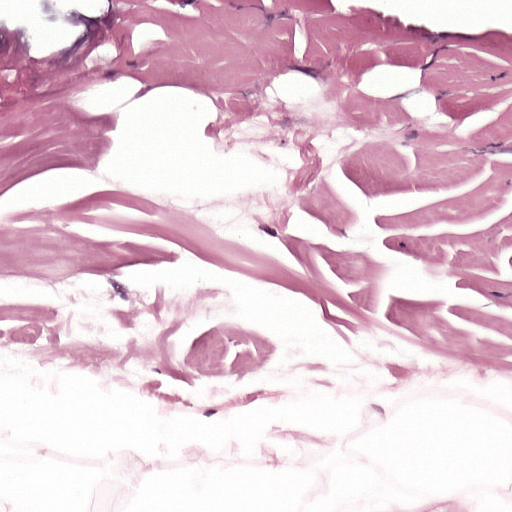
A 0.25-mm field of an H&E-stained sentinel lymph node from a breast-cancer patient (whole-slide image), shown at about 20×.